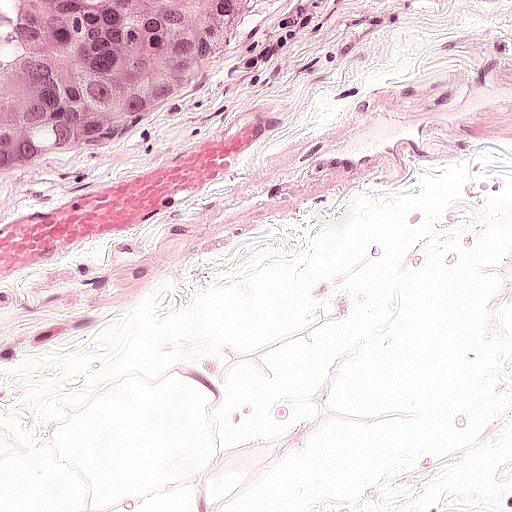
A 0.25-mm field of an H&E-stained sentinel lymph node from a breast-cancer patient (whole-slide image), shown at about 20×.
Tumour region outline (a closed clockwise path, crop pixels): (0, 0), (247, 0), (224, 54), (179, 124), (80, 183), (0, 199).
Tumour covers about 15% of the frame.